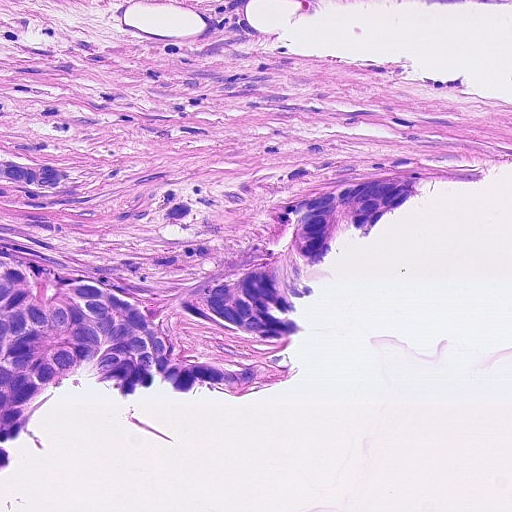
This is a crop of a whole-slide image: an H&E-stained breast-cancer sentinel lymph node section at roughly 20× magnification (the crop spans about 0.23 mm).
Metastatic tumour outline, simplified to 34 points and listed clockwise in crop pixels (x, y): (424, 164), (493, 172), (430, 180), (404, 210), (378, 219), (366, 242), (348, 230), (318, 290), (306, 300), (292, 298), (306, 316), (280, 314), (308, 331), (291, 335), (286, 354), (302, 370), (231, 400), (177, 393), (157, 377), (148, 395), (126, 398), (84, 364), (6, 446), (6, 468), (0, 235), (97, 268), (188, 346), (226, 362), (270, 360), (166, 306), (193, 280), (268, 253), (280, 217), (308, 190).
The annotated tumour makes up about 15% of the crop.